A 2.0-mm field of an H&E-stained sentinel lymph node from a breast-cancer patient (whole-slide image), shown at about 2.5×.
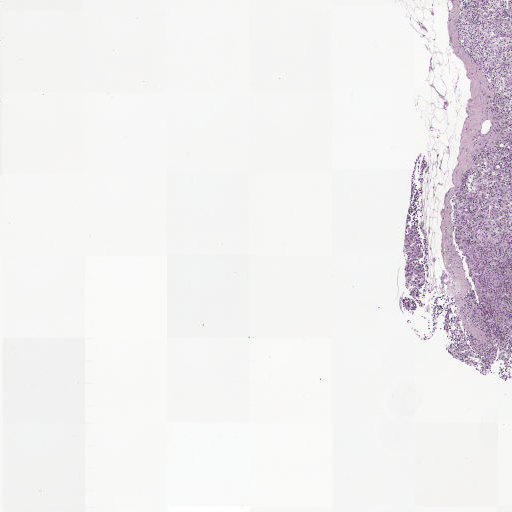
Tumour region outline (a closed clockwise path, crop pixels): (412, 226), (417, 228), (423, 251), (423, 256), (419, 259), (424, 275), (424, 280), (413, 298), (405, 282), (403, 270), (406, 258), (403, 236), (408, 234), (407, 228).
Under 5% of this field is tumour.